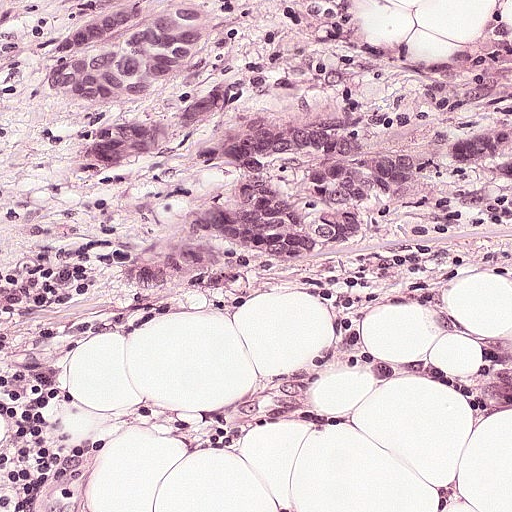
H&E-stained section of a sentinel lymph node (breast cancer), from a whole-slide image, viewed at about 20×: the field is about 0.25 mm across.
Metastatic tumour is annotated in this field.
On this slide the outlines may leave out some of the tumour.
The outlined metastatic tumour's edge, as a closed clockwise path of 10 points: (0, 0), (511, 0), (511, 348), (408, 348), (282, 402), (191, 420), (137, 457), (46, 475), (46, 492), (0, 492).
About 80% of the image area is annotated as tumour.